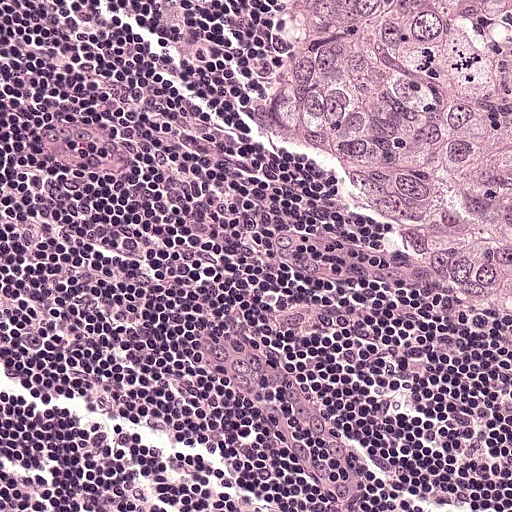
A 0.25-mm field of an H&E-stained sentinel lymph node from a breast-cancer patient (whole-slide image), shown at about 20×.
The outlined metastatic tumour's edge, as a closed clockwise path of 6 points: (272, 0), (511, 0), (511, 333), (276, 176), (241, 120), (268, 54).
Tumour covers about 25% of the frame.